Question: 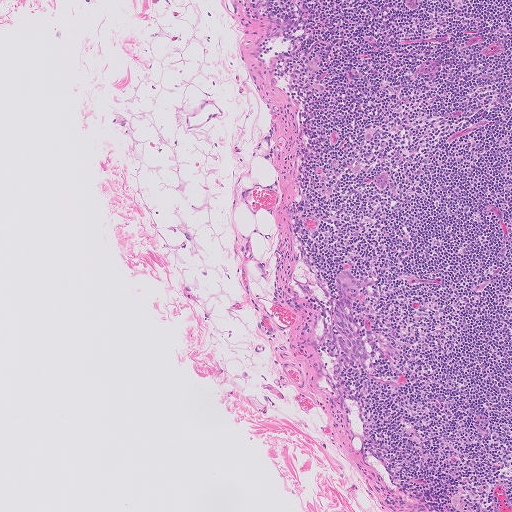
About what magnification does this crop show?

Choices:
 (A) about 40×
 (B) about 2.5×
 (C) about 5×
 (D) about 10×
 (E) about 20×

Answer: (C) about 5×
This is a crop of a whole-slide image: an H&E-stained breast-cancer sentinel lymph node section at roughly 5× magnification (the crop spans about 1.0 mm).
One metastatic tumour region; its boundary, reduced to 12 corners and listed clockwise: (347, 268), (359, 277), (363, 284), (364, 293), (356, 307), (368, 353), (363, 368), (355, 370), (340, 365), (330, 343), (331, 318), (339, 270).
Under 5% of this field is tumour.